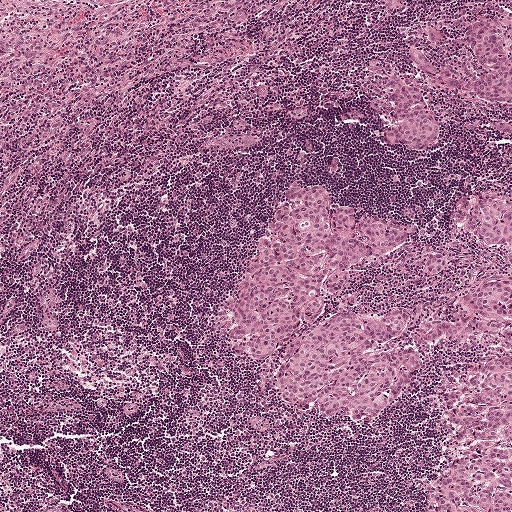
H&E-stained section of a sentinel lymph node (breast cancer), from a whole-slide image, viewed at about 5×: the field is about 1 mm across.
This field holds annotated metastatic tumour.
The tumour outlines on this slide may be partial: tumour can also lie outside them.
Outlines of four tumour regions, largest first (closed clockwise paths, crop pixels): region 1: (288, 184), (325, 187), (335, 205), (356, 206), (359, 222), (398, 221), (412, 224), (420, 233), (353, 268), (346, 289), (330, 296), (328, 314), (305, 323), (274, 356), (250, 362), (230, 349), (224, 316); region 2: (398, 307), (410, 317), (385, 349), (414, 347), (422, 354), (422, 365), (412, 384), (387, 418), (362, 425), (344, 414), (331, 418), (278, 399), (274, 375), (293, 337), (337, 314), (377, 313); region 3: (511, 328), (511, 511), (430, 511), (427, 493), (459, 449), (452, 432), (443, 427), (443, 420), (471, 372), (485, 361), (505, 357), (498, 340); region 4: (487, 19), (511, 26), (511, 107), (496, 105), (482, 97), (474, 89), (474, 65), (462, 44), (462, 31), (470, 22).
About 15% of the image area is annotated as tumour.